Image:
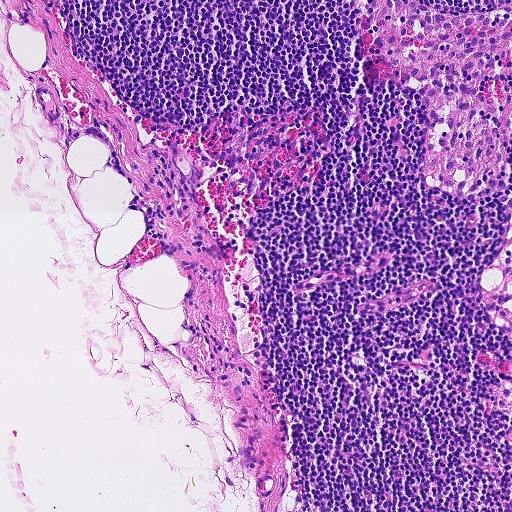
This is a crop of a whole-slide image: an H&E-stained breast-cancer sentinel lymph node section at roughly 10× magnification (the crop spans about 0.46 mm).
Question:
Is there metastatic carcinoma in this field?
Answer:
No: no metastatic tumour is outlined anywhere in this field.